Lymph node section stained with H&E, from a whole-slide image of a breast-cancer sentinel node. Magnification about 10×, about 0.5 mm across the frame.
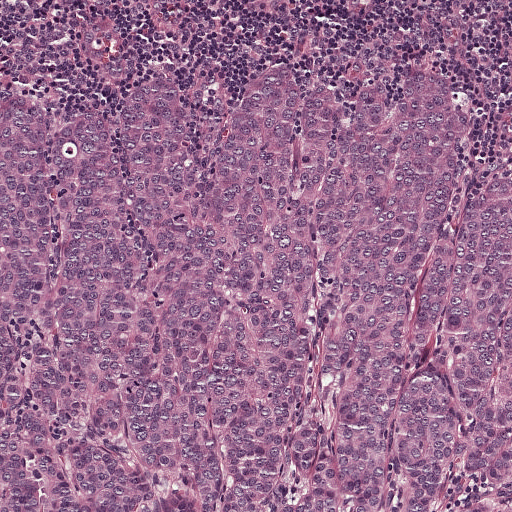
Metastatic tumour outline, simplified to 16 points and listed clockwise in crop pixels (x, y): (269, 56), (326, 81), (429, 66), (456, 78), (473, 113), (461, 175), (511, 162), (511, 511), (0, 511), (0, 97), (40, 91), (64, 118), (104, 110), (169, 70), (188, 86), (206, 137).
About 80% of the image area is annotated as tumour.